Question: 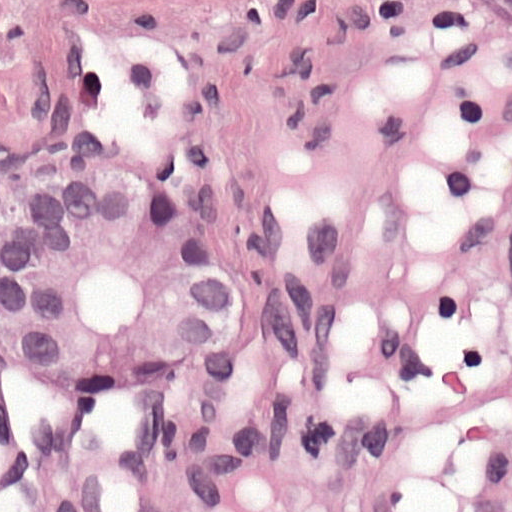
At roughly what magnification is this field shown?

Choices:
 (A) about 20×
 (B) about 10×
 (C) about 5×
 (D) about 40×
 (E) about 2.5×

Answer: (D) about 40×
Lymph node section stained with H&E, from a whole-slide image of a breast-cancer sentinel node. Magnification about 40×, about 0.12 mm across the frame.
Two metastatic tumour regions, each outlined as a closed clockwise path in crop pixels (x, y), largest first: region 1: (57, 128), (126, 142), (221, 214), (242, 329), (163, 411), (40, 392), (0, 352), (0, 168); region 2: (487, 0), (511, 0), (511, 29).
About 20% of the image area is annotated as tumour.